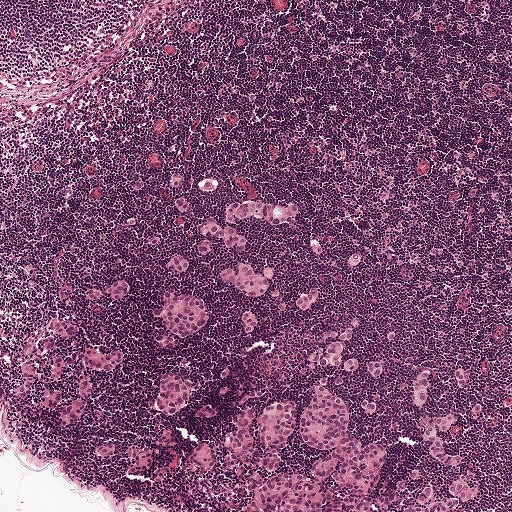
A 1-mm field of an H&E-stained sentinel lymph node from a breast-cancer patient (whole-slide image), shown at about 5×.
Question: Is any metastatic breast cancer visible in this crop?
Answer: Yes.
Outlines of the eight largest metastatic tumour regions, each a closed clockwise path in crop pixels (x, y), largest first: region 1: (315, 381), (345, 404), (351, 436), (386, 446), (377, 495), (408, 470), (419, 470), (419, 477), (378, 511), (238, 511), (230, 469), (192, 469), (185, 459), (201, 435), (222, 450), (222, 432), (239, 405), (295, 404), (277, 474), (304, 476), (320, 450), (297, 438); region 2: (57, 315), (81, 321), (81, 332), (62, 345), (52, 346), (38, 358), (36, 368), (46, 385), (61, 389), (65, 403), (70, 403), (74, 398), (73, 378), (58, 380), (49, 377), (53, 357), (71, 355), (88, 346), (108, 353), (118, 346), (124, 350), (124, 358), (118, 368), (109, 372), (84, 370), (84, 374), (92, 380), (87, 400), (75, 424), (58, 425), (57, 411), (36, 402), (40, 381), (36, 380), (22, 395), (15, 393), (13, 386), (26, 336); region 3: (238, 198), (297, 204), (298, 210), (294, 222), (273, 224), (254, 216), (246, 217), (237, 223), (238, 231), (244, 240), (238, 251), (231, 252), (213, 240), (209, 253), (199, 255), (195, 253), (192, 243), (200, 235), (197, 227), (202, 220), (223, 218), (230, 204); region 4: (165, 289), (204, 298), (206, 302), (207, 320), (202, 328), (188, 335), (184, 342), (180, 343), (170, 350), (163, 350), (151, 344), (149, 335), (158, 330), (153, 325), (152, 320), (158, 309), (158, 294), (160, 290); region 5: (331, 329), (352, 329), (354, 331), (353, 338), (345, 344), (340, 357), (383, 362), (385, 369), (380, 376), (373, 376), (371, 373), (358, 373), (336, 365), (315, 367), (308, 374), (297, 371), (298, 367), (310, 349), (328, 337); region 6: (173, 429), (178, 438), (176, 446), (157, 452), (153, 458), (156, 464), (166, 469), (164, 482), (148, 481), (132, 476), (125, 470), (122, 450), (126, 444), (134, 444), (151, 448), (155, 446), (163, 431); region 7: (233, 260), (251, 262), (256, 270), (260, 270), (262, 265), (267, 264), (275, 269), (275, 279), (269, 283), (266, 292), (261, 296), (244, 295), (218, 283), (220, 269); region 8: (449, 480), (463, 481), (476, 489), (476, 500), (470, 503), (457, 501), (452, 511), (399, 511), (403, 503), (425, 485), (432, 485), (436, 499), (439, 500), (447, 494), (444, 487), (445, 482).
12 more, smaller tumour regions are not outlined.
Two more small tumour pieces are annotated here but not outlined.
Tumour covers about 15% of the frame.